Image:
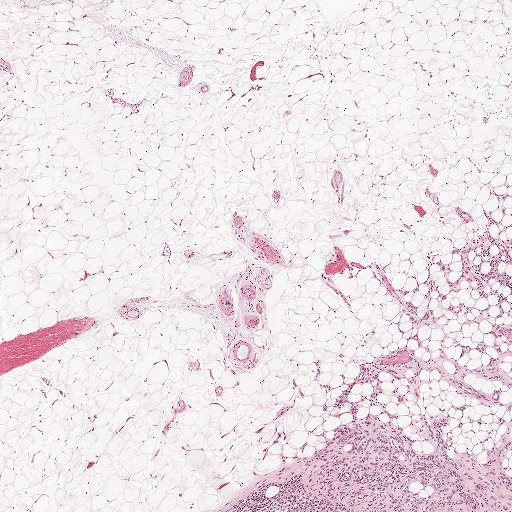
Lymph node section stained with H&E, from a whole-slide image of a breast-cancer sentinel node. Magnification about 2.5×, about 2.0 mm across the frame.
Question:
Which parts of this field are metastatic tumour? Answer with the outline of each region, in pixels.
Answer:
Four metastatic tumour regions, each outlined as a closed clockwise path in crop pixels (x, y), largest first: region 1: (511, 326), (511, 511), (333, 511), (315, 501), (303, 484), (304, 468), (339, 423), (332, 414), (336, 398), (375, 360), (404, 347), (415, 330), (417, 353), (474, 368), (487, 356), (469, 351), (458, 358), (458, 348), (480, 339), (490, 344), (495, 340), (481, 334); region 2: (482, 209), (491, 212), (494, 222), (489, 228), (494, 239), (511, 239), (511, 272), (505, 262), (498, 265), (500, 272), (511, 279), (510, 317), (508, 304), (502, 302), (503, 314), (499, 319), (500, 308), (493, 305), (488, 322), (476, 325), (471, 321), (488, 306), (486, 299), (469, 291), (468, 280), (456, 293), (450, 292), (444, 274), (435, 264), (438, 260), (451, 263), (448, 280), (458, 280), (463, 267), (458, 256), (450, 250), (484, 232), (487, 223); region 3: (429, 273), (431, 281), (436, 286), (439, 291), (445, 295), (453, 304), (457, 305), (460, 301), (461, 301), (470, 305), (471, 308), (471, 310), (468, 313), (460, 312), (455, 314), (448, 313), (446, 312), (445, 309), (448, 304), (448, 301), (448, 300), (440, 300), (437, 293), (436, 292), (432, 293), (430, 299), (427, 302), (426, 299), (423, 297), (425, 290), (425, 286), (422, 284), (428, 277); region 4: (401, 289), (408, 292), (404, 298), (407, 301), (413, 302), (416, 307), (416, 316), (419, 316), (422, 314), (427, 303), (430, 307), (434, 309), (434, 314), (426, 318), (422, 323), (415, 323), (411, 322), (409, 319), (405, 307), (398, 295), (399, 290).
About 15% of the image area is annotated as tumour.